This is a crop of a whole-slide image: an H&E-stained breast-cancer sentinel lymph node section at roughly 10× magnification (the crop spans about 0.5 mm).
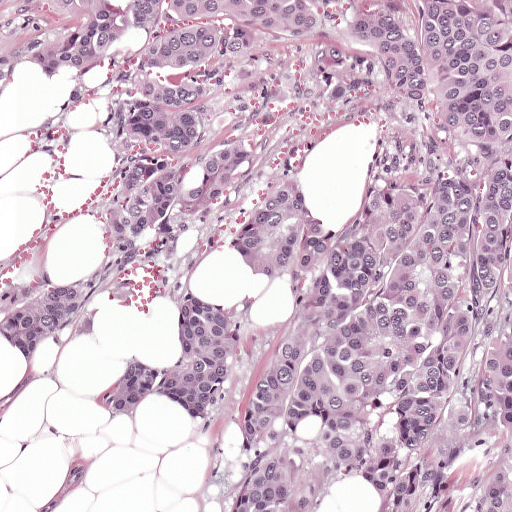
Tumour region outline (a closed clockwise path, crop pixels): (0, 0), (511, 0), (511, 511), (476, 511), (492, 442), (420, 511), (375, 511), (375, 484), (362, 484), (314, 511), (234, 511), (243, 436), (158, 399), (124, 423), (97, 419), (96, 394), (130, 353), (179, 353), (177, 297), (246, 316), (295, 303), (289, 276), (268, 282), (233, 244), (288, 178), (339, 222), (374, 182), (376, 114), (328, 116), (122, 269), (27, 363), (0, 324), (22, 297), (113, 254), (119, 86), (150, 34), (90, 71), (18, 70), (4, 96).
The annotated tumour makes up about 70% of the crop.